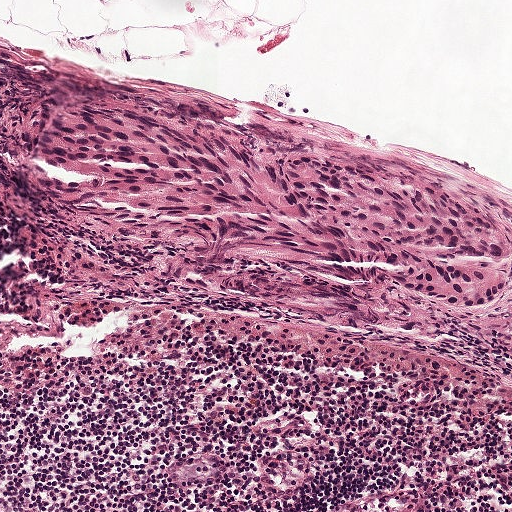
Lymph node section stained with H&E, from a whole-slide image of a breast-cancer sentinel node. Magnification about 10×, about 0.5 mm across the frame.
One metastatic tumour region; its boundary, reduced to 12 corners and listed clockwise: (170, 75), (322, 142), (360, 142), (444, 180), (502, 236), (492, 304), (436, 325), (345, 323), (164, 274), (30, 169), (0, 106), (0, 78).
About 30% of this field is tumour.